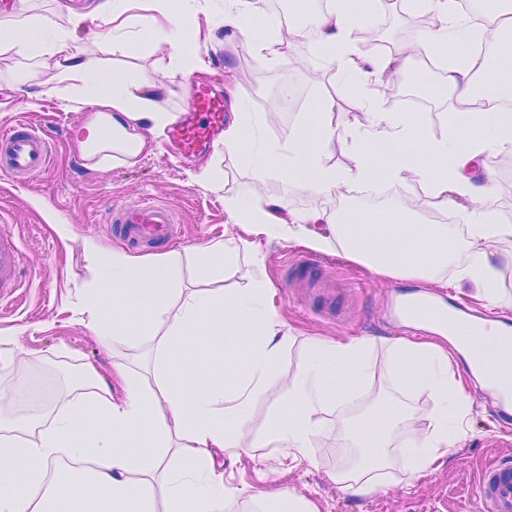
H&E-stained section of a sentinel lymph node (breast cancer), from a whole-slide image, viewed at about 20×: the field is about 0.23 mm across.